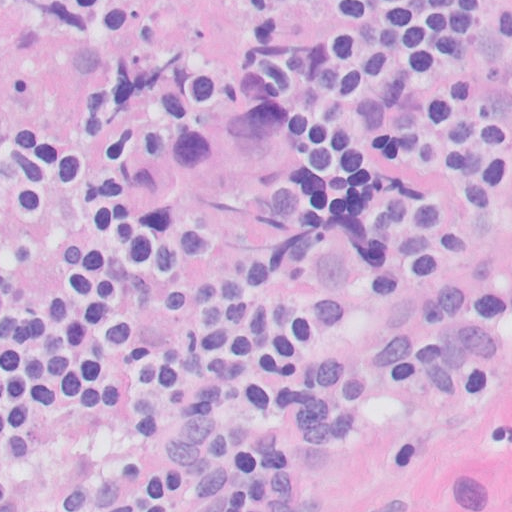
A 0.13-mm field of an H&E-stained sentinel lymph node from a breast-cancer patient (whole-slide image), shown at about 40×.
The outlined metastatic tumour's edge, as a closed clockwise path of 7 points: (280, 87), (303, 179), (151, 244), (108, 213), (130, 160), (170, 119), (220, 92).
About 5% of this field is tumour.